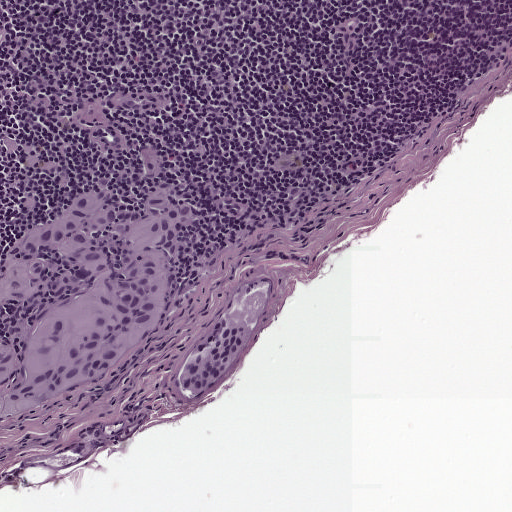
Lymph node section stained with H&E, from a whole-slide image of a breast-cancer sentinel node. Magnification about 10×, about 0.5 mm across the frame.
Outlines of three tumour regions, largest first (closed clockwise paths, crop pixels): region 1: (150, 142), (168, 158), (172, 187), (202, 216), (162, 312), (99, 385), (0, 423), (0, 246), (84, 185), (102, 186), (127, 210), (146, 189), (137, 148); region 2: (232, 315), (250, 319), (252, 333), (220, 386), (208, 396), (186, 400), (177, 390), (176, 380), (186, 350), (209, 330), (218, 318); region 3: (96, 420), (107, 428), (112, 436), (107, 448), (96, 458), (78, 459), (70, 447), (73, 432), (83, 423).
About 15% of the image area is annotated as tumour.